Question: 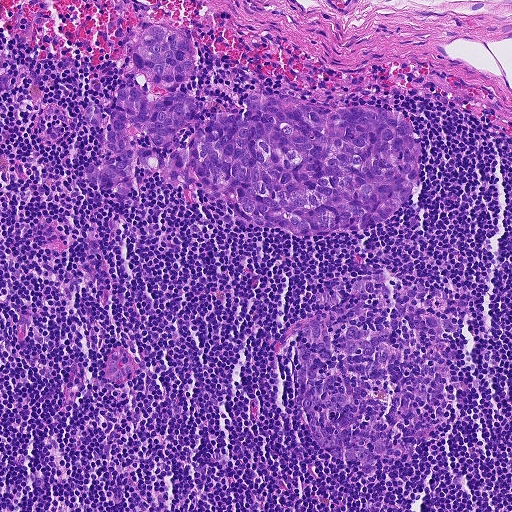
A 0.46-mm field of an H&E-stained sentinel lymph node from a breast-cancer patient (whole-slide image), shown at about 10×.
Estimate the proportion of this field that is metastatic tumour.

Choices:
 (A) about 10% to 20%
 (B) about 50% or more
 (C) about 25% to 45%
 (D) none: no tumour is outlined
 (E) about 5% or less

Answer: (A) about 10% to 20%
About 15% of the field is tumour.
Outlines of three tumour regions, largest first (closed clockwise paths, crop pixels): region 1: (133, 87), (155, 102), (180, 92), (196, 100), (196, 116), (177, 134), (185, 147), (206, 118), (242, 113), (253, 92), (397, 110), (422, 146), (418, 180), (393, 217), (370, 230), (299, 237), (210, 196), (195, 176), (176, 188), (136, 163), (127, 196), (93, 185), (90, 163), (118, 94); region 2: (158, 24), (183, 34), (193, 50), (194, 59), (191, 76), (184, 82), (167, 87), (158, 86), (151, 82), (148, 74), (140, 70), (134, 63), (133, 54), (142, 34); region 3: (0, 72), (12, 82), (11, 91), (0, 91).